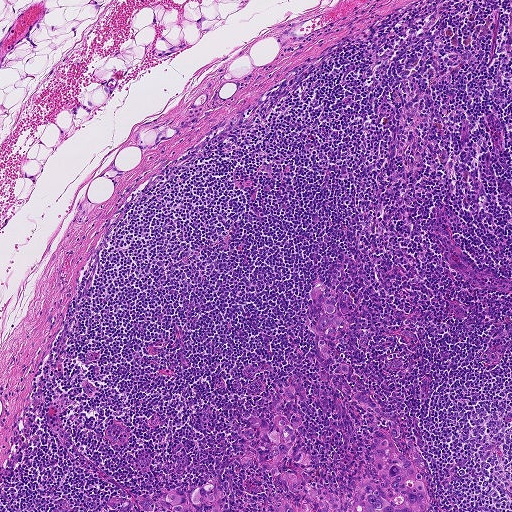
Lymph node section stained with H&E, from a whole-slide image of a breast-cancer sentinel node. Magnification about 5×, about 0.93 mm across the frame.
Metastatic tumour is annotated in this field.
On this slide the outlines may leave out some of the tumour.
Boundaries of three metastatic tumour regions, simplified and listed clockwise, largest first: region 1: (211, 477), (216, 477), (218, 486), (226, 492), (224, 502), (218, 510), (142, 511), (136, 496), (175, 489), (187, 495), (196, 491); region 2: (316, 281), (325, 282), (328, 291), (336, 295), (344, 322), (339, 330), (336, 339), (328, 343), (331, 352), (351, 371), (346, 373), (334, 373), (336, 366), (339, 364), (321, 355), (319, 352), (316, 324), (323, 306), (320, 296), (318, 299), (308, 300), (310, 288); region 3: (284, 497), (293, 503), (296, 511), (274, 511), (276, 508), (282, 501).
One more annotated tumour region covers about 5% of the frame and lies mostly in its bottom right.
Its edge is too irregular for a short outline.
The annotated tumour makes up about 5% of the crop.